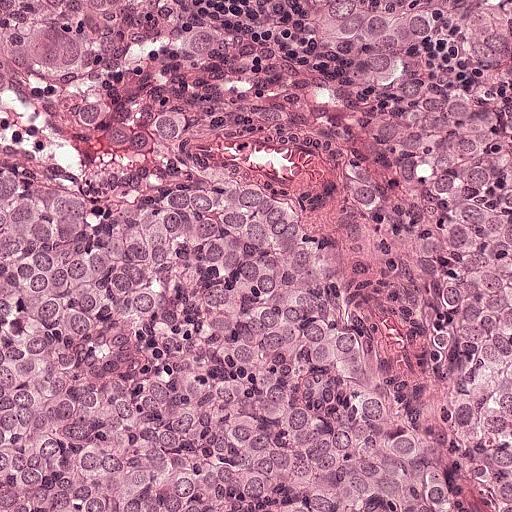
This is a crop of a whole-slide image: an H&E-stained breast-cancer sentinel lymph node section at roughly 20× magnification (the crop spans about 0.25 mm).
Boundaries of two metastatic tumour regions, simplified and listed clockwise, largest first: region 1: (54, 19), (80, 76), (132, 126), (185, 124), (180, 156), (163, 169), (194, 169), (285, 219), (396, 390), (451, 507), (0, 511), (0, 35); region 2: (307, 0), (500, 0), (511, 20), (511, 85), (494, 102), (508, 112), (511, 511), (480, 511), (428, 376), (402, 341), (385, 271), (338, 234), (322, 198), (348, 152), (442, 86), (446, 63), (407, 62), (378, 90), (338, 80), (301, 55).
About 75% of this field is tumour.